Image:
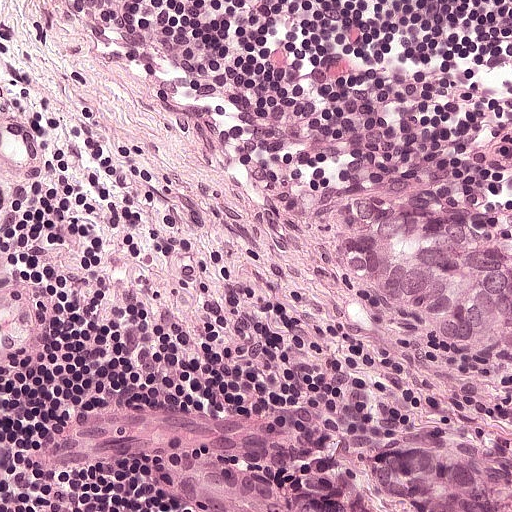
H&E-stained section of a sentinel lymph node (breast cancer), from a whole-slide image, viewed at about 20×: the field is about 0.25 mm across.
Question:
Does this lymph node field contain metastatic tumour?
Answer:
Yes.
Boundaries of two metastatic tumour regions, simplified and listed clockwise, largest first: region 1: (290, 383), (353, 438), (474, 433), (510, 444), (511, 511), (184, 511), (135, 481), (69, 476), (37, 463), (44, 418), (94, 399), (226, 402); region 2: (372, 192), (448, 226), (511, 240), (511, 367), (476, 354), (426, 320), (412, 318), (376, 281), (360, 279), (344, 263), (344, 218).
About 25% of this field is tumour.